Question: 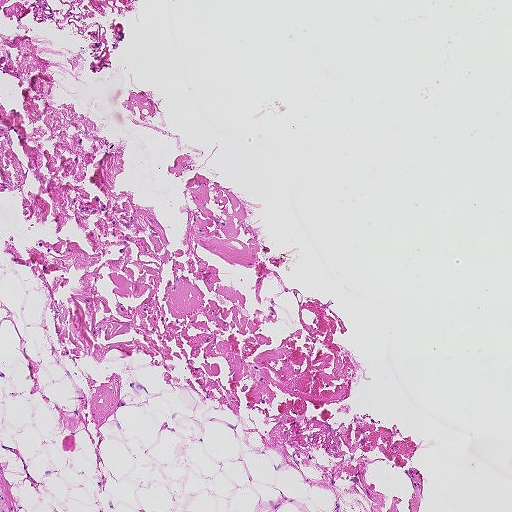
H&E-stained section of a sentinel lymph node (breast cancer), from a whole-slide image, viewed at about 5×: the field is about 0.93 mm across.
About how much of this crop is taken up by metastatic carcinoma?

Choices:
 (A) about 25% to 45%
 (B) about 5% or less
 (C) about 50% or more
 (D) none: no tumour is outlined
 (E) about 10% to 20%

Answer: (D) none: no tumour is outlined
No metastatic tumour is outlined in this field.